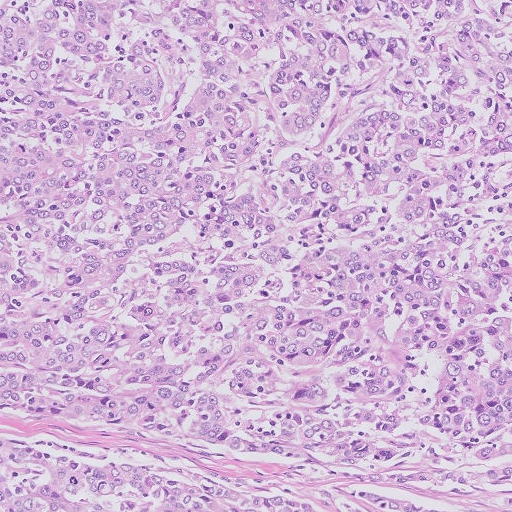
Lymph node section stained with H&E, from a whole-slide image of a breast-cancer sentinel node. Magnification about 10×, about 0.51 mm across the frame.
Metastatic tumour covers the whole field.
Over 95% of this field is tumour.